Image:
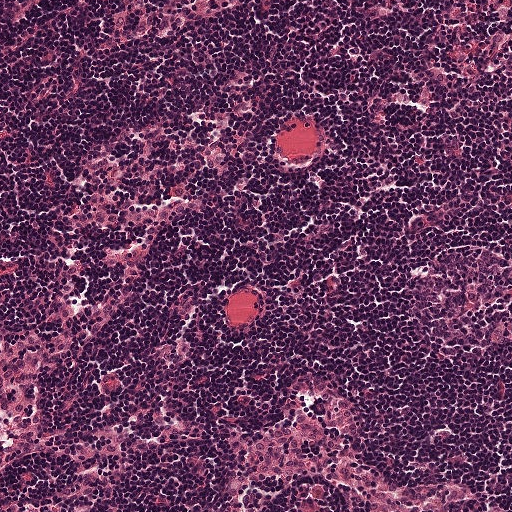
A 0.5-mm field of an H&E-stained sentinel lymph node from a breast-cancer patient (whole-slide image), shown at about 10×.
Question:
Is there metastatic carcinoma in this field?
Answer:
No: no metastatic tumour is outlined anywhere in this field.